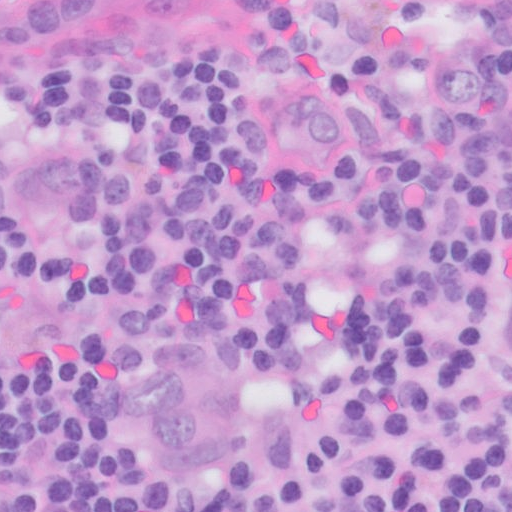
This is a crop of a whole-slide image: an H&E-stained breast-cancer sentinel lymph node section at roughly 40× magnification (the crop spans about 0.13 mm).
Two metastatic tumour regions, each outlined as a closed clockwise path in crop pixels (x, y), largest first: region 1: (179, 337), (207, 352), (220, 390), (225, 430), (212, 469), (173, 473), (136, 456), (110, 424), (112, 384), (143, 358); region 2: (401, 0), (511, 0), (511, 113), (453, 128), (422, 81), (415, 18).
Tumour covers about 10% of the frame.